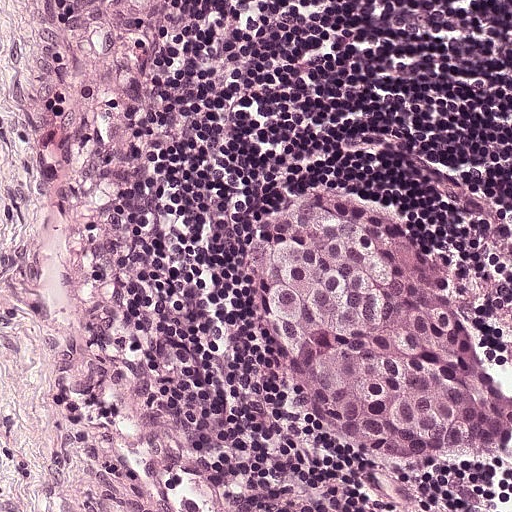
Lymph node section stained with H&E, from a whole-slide image of a breast-cancer sentinel node. Magnification about 20×, about 0.25 mm across the frame.
Tumour region outline (a closed clockwise path, crop pixels): (346, 183), (394, 214), (432, 253), (511, 392), (511, 468), (404, 473), (304, 418), (282, 372), (278, 324), (244, 253), (256, 229).
The annotated tumour makes up about 20% of the crop.